This is a crop of a whole-slide image: an H&E-stained breast-cancer sentinel lymph node section at roughly 10× magnification (the crop spans about 0.5 mm).
Image:
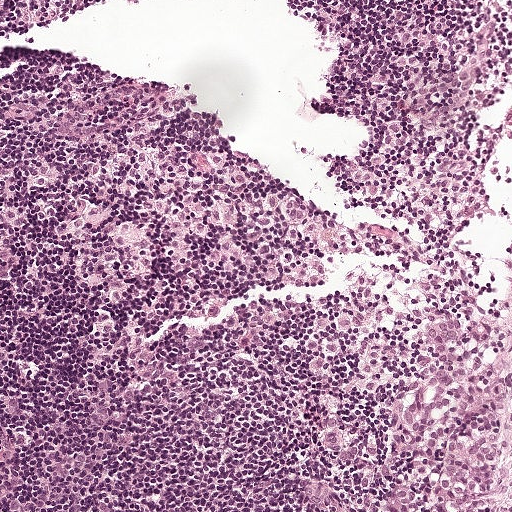
Question:
Show where the tumour is in this image.
Answer:
One metastatic tumour region; its boundary, reduced to 7 corners and listed clockwise: (445, 303), (511, 334), (509, 509), (400, 511), (412, 471), (412, 396), (420, 341).
About 5% of this field is tumour.